This is a crop of a whole-slide image: an H&E-stained breast-cancer sentinel lymph node section at roughly 5× magnification (the crop spans about 1 mm).
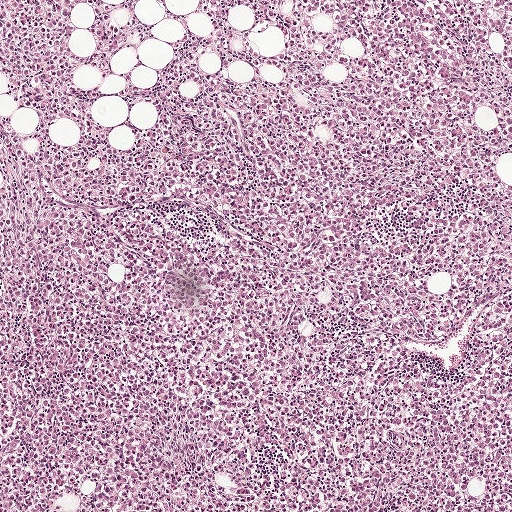
Question: Is there metastatic carcinoma in this field?
Answer: Yes.
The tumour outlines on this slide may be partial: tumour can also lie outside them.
Boundaries of four metastatic tumour regions, simplified and listed clockwise, largest first: region 1: (331, 0), (511, 0), (511, 285), (418, 339), (290, 346), (237, 289), (218, 230), (216, 169), (231, 132), (253, 115), (292, 93), (378, 78), (382, 57); region 2: (0, 0), (74, 0), (69, 18), (74, 30), (68, 39), (68, 49), (76, 59), (73, 73), (89, 97), (87, 110), (74, 117), (61, 116), (45, 122), (30, 106), (12, 106), (11, 95), (3, 91), (6, 80), (0, 72); region 3: (511, 393), (511, 511), (476, 511), (485, 486), (486, 461), (476, 450), (475, 419), (488, 402); region 4: (0, 446), (15, 448), (33, 460), (50, 496), (51, 511), (0, 511).
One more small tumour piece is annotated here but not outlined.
About 35% of the image area is annotated as tumour.